A 0.46-mm field of an H&E-stained sentinel lymph node from a breast-cancer patient (whole-slide image), shown at about 10×.
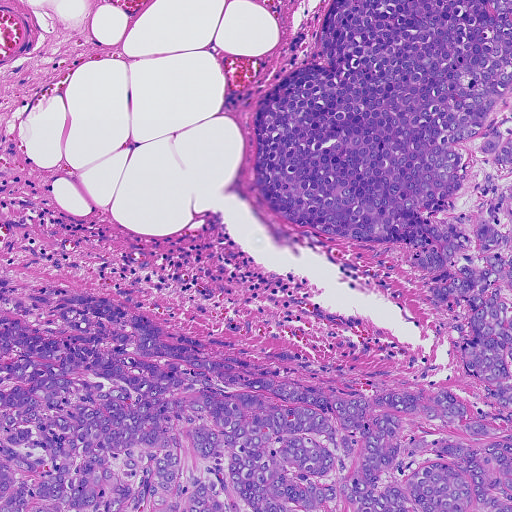
Metastatic tumour outline, simplified to 21 points and listed clockwise in crop pixels (x, y): (511, 0), (511, 511), (0, 511), (0, 271), (113, 297), (128, 286), (163, 321), (298, 353), (372, 393), (443, 387), (472, 403), (490, 400), (461, 367), (404, 246), (300, 230), (258, 192), (258, 100), (296, 70), (328, 68), (318, 34), (328, 4).
About 60% of the image area is annotated as tumour.